Question: 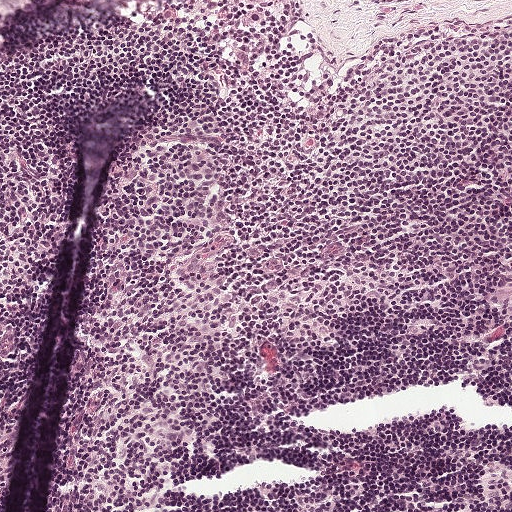
At roughly what magnification is this field shown?

Choices:
 (A) about 40×
 (B) about 5×
 (C) about 10×
 (D) about 20×
 (E) about 2.5×

Answer: (C) about 10×
Lymph node section stained with H&E, from a whole-slide image of a breast-cancer sentinel node. Magnification about 10×, about 0.5 mm across the frame.